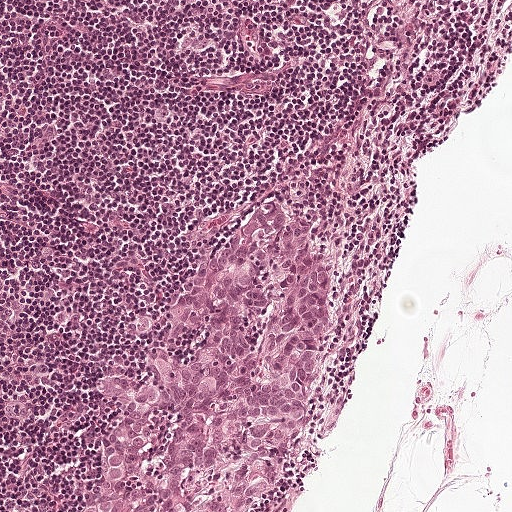
This is a crop of a whole-slide image: an H&E-stained breast-cancer sentinel lymph node section at roughly 10× magnification (the crop spans about 0.5 mm).
Metastatic tumour outline, simplified to 13 points and listed clockwise in crop pixels (x, y): (298, 204), (329, 222), (340, 242), (326, 420), (302, 482), (257, 511), (81, 511), (106, 438), (107, 380), (156, 361), (188, 294), (224, 263), (254, 209).
Tumour covers about 20% of the frame.